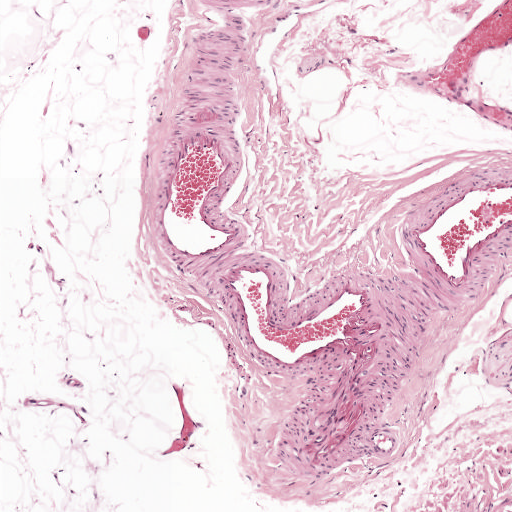
A 1-mm field of an H&E-stained sentinel lymph node from a breast-cancer patient (whole-slide image), shown at about 5×.